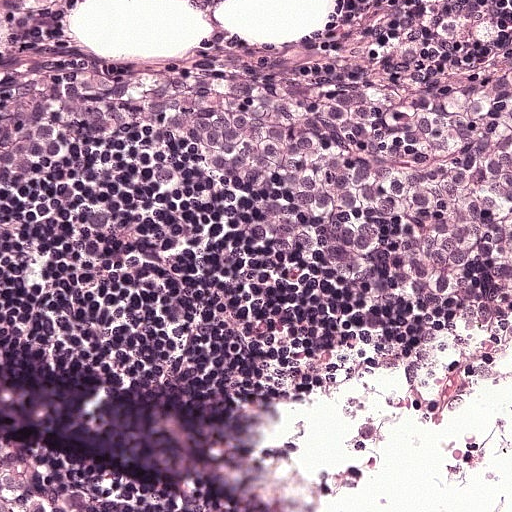
A 0.25-mm field of an H&E-stained sentinel lymph node from a breast-cancer patient (whole-slide image), shown at about 20×.
This field holds annotated metastatic tumour.
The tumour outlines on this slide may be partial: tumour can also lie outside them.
The outlined metastatic tumour's edge, as a closed clockwise path of 8 points: (511, 0), (511, 310), (361, 268), (206, 197), (163, 154), (169, 122), (284, 106), (456, 3).
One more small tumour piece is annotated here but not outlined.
About 25% of the image area is annotated as tumour.